H&E-stained section of a sentinel lymph node (breast cancer), from a whole-slide image, viewed at about 20×: the field is about 0.25 mm across.
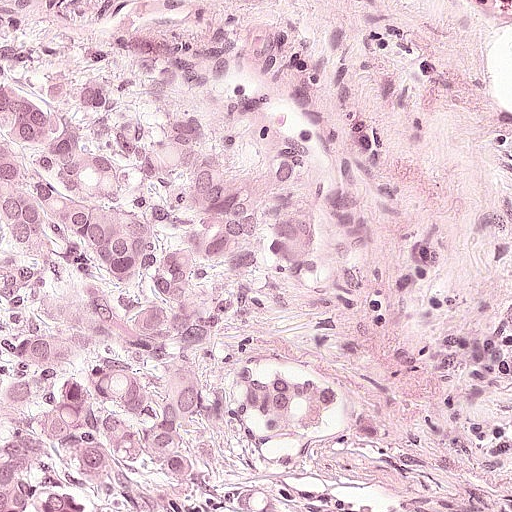
Metastatic tumour outline, simplified to 11 points and listed clockwise in crop pixels (x, y): (0, 13), (229, 46), (260, 74), (332, 228), (311, 288), (290, 296), (222, 371), (216, 450), (243, 476), (336, 511), (0, 511).
Tumour covers about 50% of the frame.